A 1.9-mm field of an H&E-stained sentinel lymph node from a breast-cancer patient (whole-slide image), shown at about 2.5×.
Image:
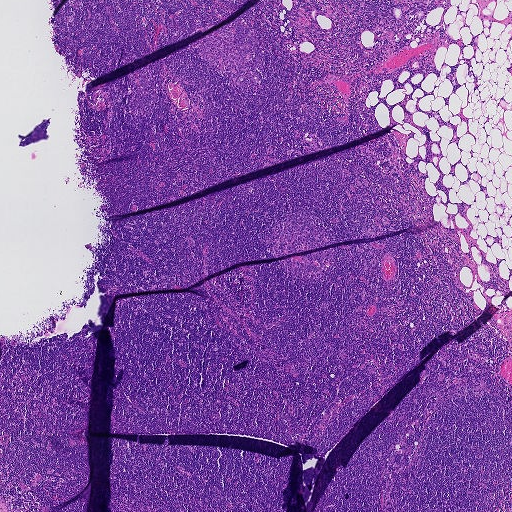
Question:
Is there metastatic carcinoma in this field?
Answer:
No: no metastatic tumour is outlined anywhere in this field.